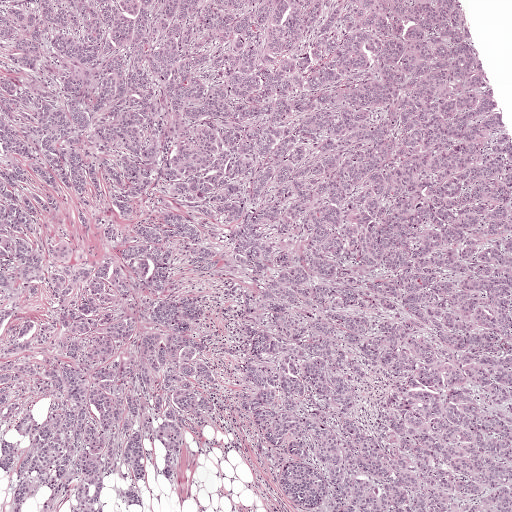
A 2.0-mm field of an H&E-stained sentinel lymph node from a breast-cancer patient (whole-slide image), shown at about 2.5×.
Question: Where is the metastatic tumour in this field?
Answer: Metastatic tumour outline, simplified to 22 points and listed clockwise in crop pixels (x, y): (0, 0), (460, 0), (511, 135), (511, 511), (298, 511), (218, 390), (169, 483), (146, 461), (143, 511), (115, 475), (105, 511), (69, 511), (80, 477), (51, 511), (36, 511), (47, 488), (12, 511), (1, 441), (31, 442), (15, 428), (51, 395), (8, 419).
About 95% of this field is tumour.